Image:
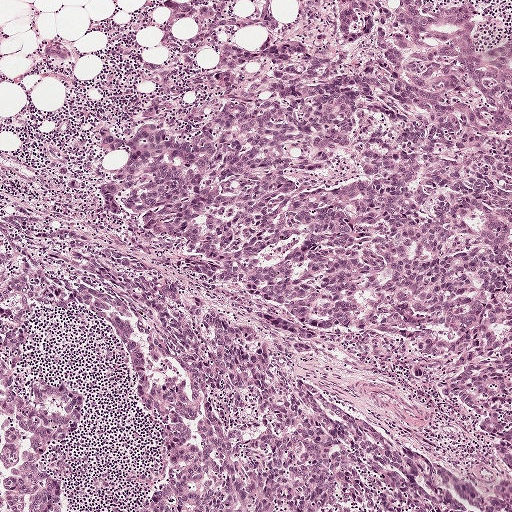
H&E-stained section of a sentinel lymph node (breast cancer), from a whole-slide image, viewed at about 5×: the field is about 1 mm across.
Question:
Is there metastatic carcinoma in this field?
Answer:
Yes.
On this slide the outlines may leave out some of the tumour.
Boundaries of three metastatic tumour regions, simplified and listed clockwise, largest first: region 1: (329, 2), (473, 2), (481, 47), (511, 39), (511, 392), (480, 411), (418, 383), (374, 340), (196, 280), (166, 243), (98, 206), (130, 151), (92, 150), (96, 123), (113, 116), (142, 132), (161, 119), (203, 135), (222, 36), (333, 46); region 2: (250, 422), (264, 422), (281, 431), (306, 431), (344, 450), (364, 465), (369, 495), (364, 511), (213, 511), (216, 479), (238, 462), (241, 440); region 3: (0, 491), (1, 496), (3, 500), (7, 511), (0, 511).
About 45% of the image area is annotated as tumour.